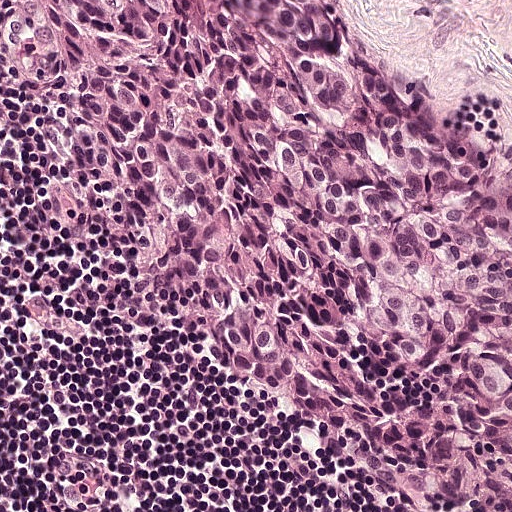
This is a crop of a whole-slide image: an H&E-stained breast-cancer sentinel lymph node section at roughly 20× magnification (the crop spans about 0.25 mm).
Question: Show where the tumour is in this image.
Answer: One metastatic tumour region; its boundary, reduced to 11 corners and listed clockwise: (30, 0), (301, 0), (383, 80), (511, 156), (511, 498), (434, 511), (349, 482), (281, 393), (199, 334), (149, 220), (110, 168).
The annotated tumour makes up about 55% of the crop.